Question: 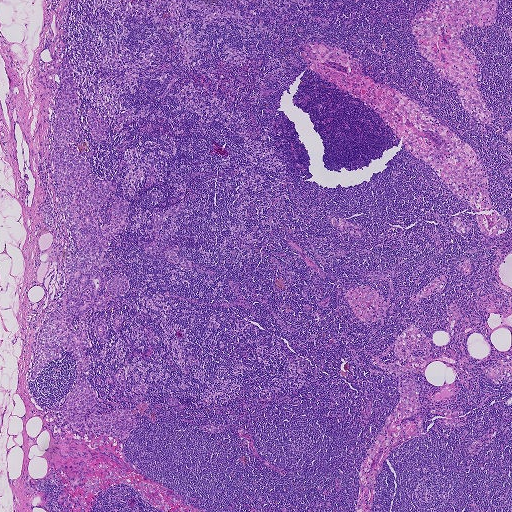
About what magnification does this crop show?

Choices:
 (A) about 5×
 (B) about 2.5×
 (C) about 20×
 (D) about 10×
 (E) about 40×

Answer: (B) about 2.5×
Lymph node section stained with H&E, from a whole-slide image of a breast-cancer sentinel node. Magnification about 2.5×, about 1.9 mm across the frame.
One annotated tumour region covers about 5% of the frame and lies mostly in its left half.
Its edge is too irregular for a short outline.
The annotated tumour makes up about 5% of the crop.